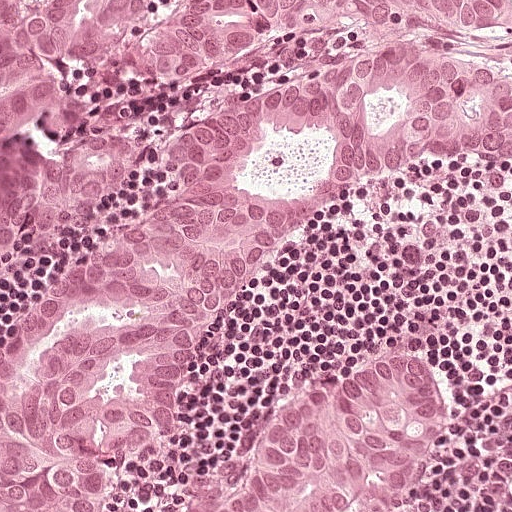
A 0.25-mm field of an H&E-stained sentinel lymph node from a breast-cancer patient (whole-slide image), shown at about 20×.
Metastatic tumour is annotated in this field.
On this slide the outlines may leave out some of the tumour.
Boundaries of two metastatic tumour regions, simplified and listed clockwise, largest first: region 1: (510, 35), (511, 165), (401, 185), (294, 242), (208, 342), (183, 401), (133, 451), (65, 459), (0, 427), (8, 308), (256, 92), (301, 60); region 2: (349, 356), (420, 356), (444, 371), (448, 403), (408, 511), (0, 511), (0, 469), (78, 490), (181, 498), (215, 474), (233, 444), (278, 406), (294, 380).
About 50% of the image area is annotated as tumour.